Image:
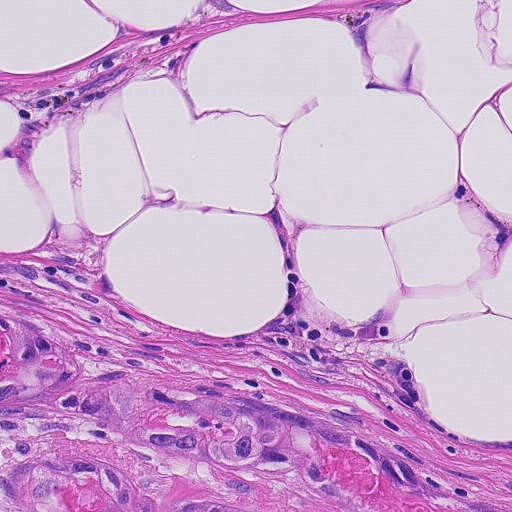
A 0.23-mm field of an H&E-stained sentinel lymph node from a breast-cancer patient (whole-slide image), shown at about 20×.
Question:
Which parts of this field are metastatic tumour? Answer with the outline of each region, in pixels.
Answer:
Tumour region outline (a closed clockwise path, crop pixels): (0, 294), (62, 319), (86, 372), (136, 364), (328, 415), (511, 511), (0, 511).
The annotated tumour makes up about 20% of the crop.